Question: 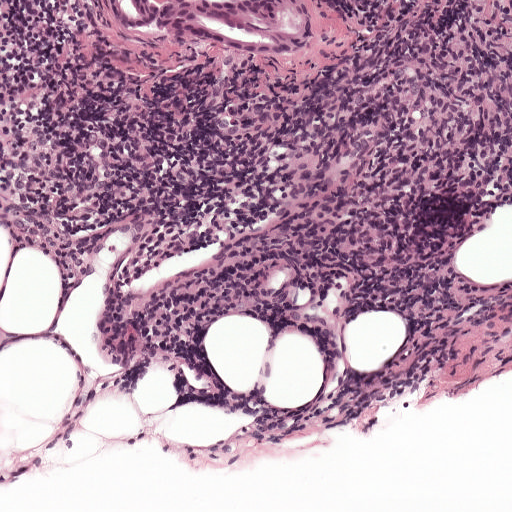
H&E-stained section of a sentinel lymph node (breast cancer), from a whole-slide image, viewed at about 10×: the field is about 0.5 mm across.
Estimate the proportion of this field that is metastatic tumour.

Choices:
 (A) none: no tumour is outlined
 (B) about 5% or less
 (C) about 10% to 20%
 (D) about 25% to 45%
 (E) about 50% or more

Answer: (B) about 5% or less
About 5% of the field is tumour.
Outlines of two tumour regions, largest first (closed clockwise paths, crop pixels): region 1: (89, 0), (320, 0), (351, 43), (315, 91), (256, 86), (135, 63), (93, 16); region 2: (482, 0), (511, 0), (511, 37), (502, 38).